Question: 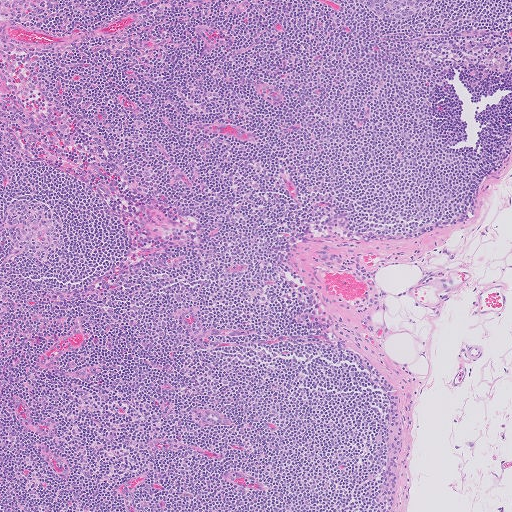
At roughly what magnification is this field shown?

Choices:
 (A) about 2.5×
 (B) about 40×
 (C) about 20×
 (D) about 10×
 (E) about 5×

Answer: (E) about 5×
This is a crop of a whole-slide image: an H&E-stained breast-cancer sentinel lymph node section at roughly 5× magnification (the crop spans about 1.0 mm).